Question: 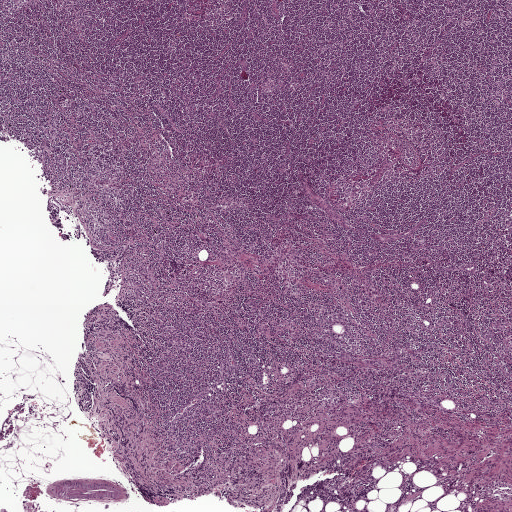
Which magnification is this H&E lymph node field most likely shown at?

Choices:
 (A) about 5×
 (B) about 10×
 (C) about 20×
 (D) about 2.5×
 (E) about 40×

Answer: (D) about 2.5×
A 2.0-mm field of an H&E-stained sentinel lymph node from a breast-cancer patient (whole-slide image), shown at about 2.5×.